Question: 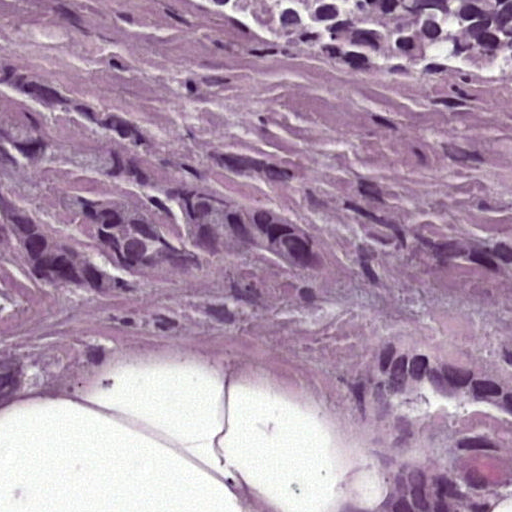
Which magnification is this H&E lymph node field most likely shown at?

Choices:
 (A) about 5×
 (B) about 10×
 (C) about 20×
 (D) about 40×
 (E) about 2.5×

Answer: (D) about 40×
Lymph node section stained with H&E, from a whole-slide image of a breast-cancer sentinel node. Magnification about 40×, about 0.12 mm across the frame.
Boundaries of four metastatic tumour regions, simplified and listed clockwise, largest first: region 1: (0, 201), (52, 218), (102, 203), (171, 201), (249, 211), (297, 230), (320, 269), (291, 253), (212, 262), (115, 291), (55, 288), (0, 246); region 2: (408, 337), (511, 371), (511, 421), (435, 396), (375, 398), (358, 360); region 3: (416, 446), (472, 470), (481, 511), (334, 511), (396, 480), (402, 452); region 4: (8, 333), (52, 381), (0, 405), (0, 338).
About 15% of the image area is annotated as tumour.